Question: 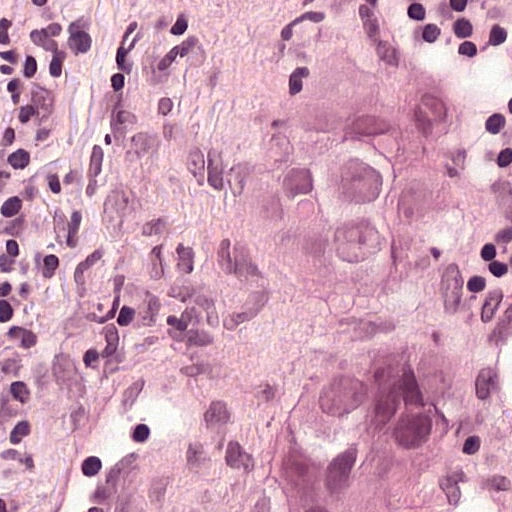
Which magnification is this H&E lymph node field most likely shown at?

Choices:
 (A) about 40×
 (B) about 2.5×
 (C) about 5×
 (D) about 20×
 (E) about 10×

Answer: (A) about 40×
A 0.12-mm field of an H&E-stained sentinel lymph node from a breast-cancer patient (whole-slide image), shown at about 40×.
Metastatic tumour is annotated in this field.
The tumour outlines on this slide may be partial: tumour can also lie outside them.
Tumour region outline (a closed clockwise path, crop pixels): (359, 127), (387, 130), (443, 170), (449, 317), (462, 355), (481, 367), (492, 417), (477, 508), (284, 511), (287, 436), (312, 339), (290, 298), (290, 267), (265, 233), (274, 167).
About 25% of the image area is annotated as tumour.